Image:
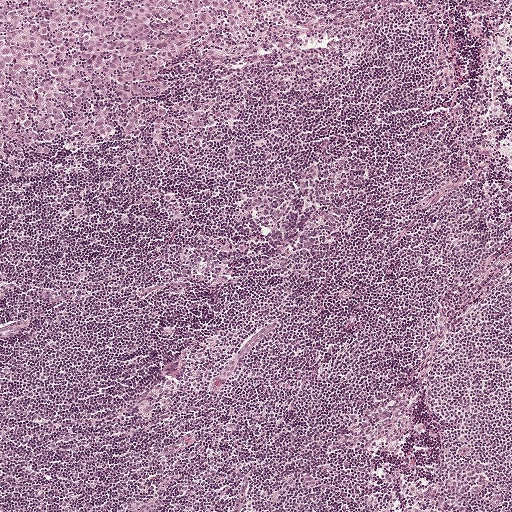
This is a crop of a whole-slide image: an H&E-stained breast-cancer sentinel lymph node section at roughly 5× magnification (the crop spans about 1 mm).
Question:
Where is the metastatic tumour in this field?
Answer:
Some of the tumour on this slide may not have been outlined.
The outlined metastatic tumour's edge, as a closed clockwise path of 16 points: (0, 0), (333, 0), (314, 29), (175, 63), (164, 85), (166, 102), (236, 100), (252, 108), (221, 160), (151, 194), (144, 229), (116, 231), (94, 217), (60, 223), (24, 185), (0, 185).
The annotated tumour makes up about 20% of the crop.